This is a crop of a whole-slide image: an H&E-stained breast-cancer sentinel lymph node section at roughly 2.5× magnification (the crop spans about 2.0 mm).
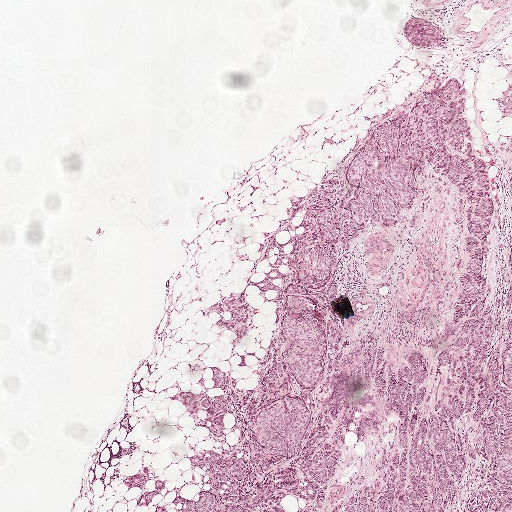
This field holds annotated metastatic tumour.
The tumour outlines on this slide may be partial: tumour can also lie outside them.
Metastatic tumour outline, simplified to 19 points and listed clockwise in crop pixels (x, y): (442, 16), (488, 137), (507, 129), (511, 62), (511, 511), (132, 511), (129, 471), (194, 468), (185, 385), (212, 359), (214, 307), (241, 285), (289, 200), (326, 174), (376, 113), (416, 89), (418, 69), (401, 44), (408, 18).
The annotated tumour makes up about 45% of the crop.